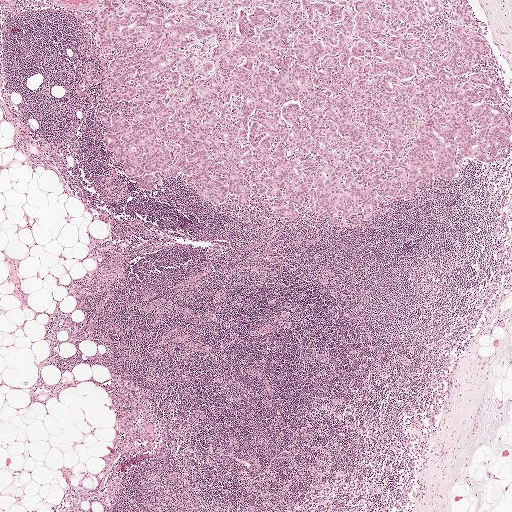
H&E-stained section of a sentinel lymph node (breast cancer), from a whole-slide image, viewed at about 2.5×: the field is about 2.0 mm across.
One metastatic tumour region; its boundary, reduced to 24 corners and listed clockwise: (101, 0), (466, 0), (509, 93), (510, 155), (504, 166), (463, 159), (452, 181), (405, 202), (385, 197), (357, 227), (352, 216), (327, 225), (335, 214), (282, 219), (263, 196), (214, 207), (171, 177), (142, 190), (106, 151), (103, 82), (75, 93), (84, 65), (102, 71), (87, 19).
Tumour covers about 30% of the frame.